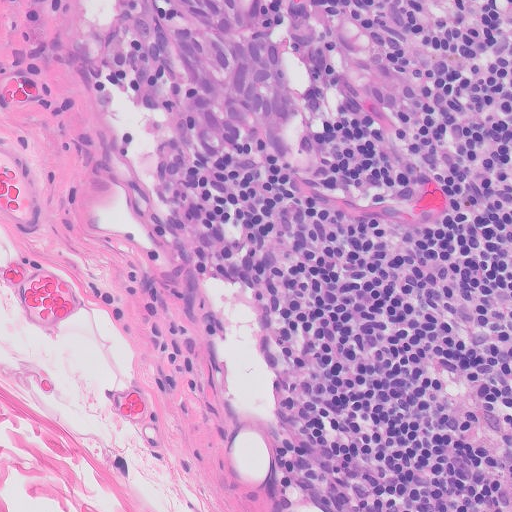
A 0.26-mm field of an H&E-stained sentinel lymph node from a breast-cancer patient (whole-slide image), shown at about 20×.
Question: Which parts of this field are metastatic tumour? Answer with the outline of each region, in pixels.
Answer: Tumour region outline (a closed clockwise path, crop pixels): (145, 0), (278, 0), (297, 96), (275, 154), (242, 162), (184, 143), (154, 82).
About 10% of this field is tumour.

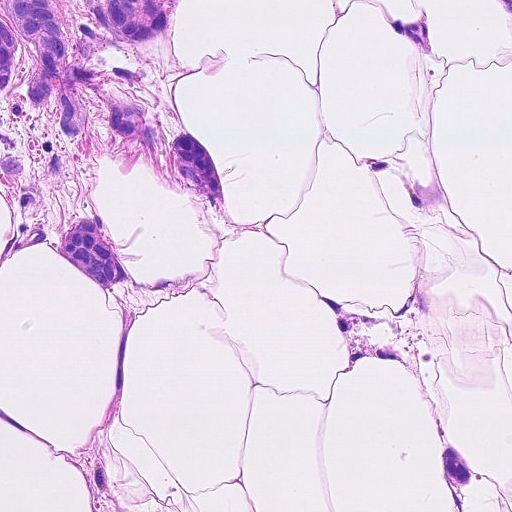
H&E-stained section of a sentinel lymph node (breast cancer), from a whole-slide image, viewed at about 20×: the field is about 0.23 mm across.
Question: Which parts of this field are metastatic tumour? Answer with the outline of each region, in pixels.
Answer: The outlined metastatic tumour's edge, as a closed clockwise path of 15 points: (0, 0), (186, 0), (149, 64), (200, 129), (224, 181), (224, 214), (155, 169), (108, 158), (91, 170), (128, 255), (125, 285), (92, 287), (51, 244), (8, 252), (0, 266).
The annotated tumour makes up about 15% of the crop.

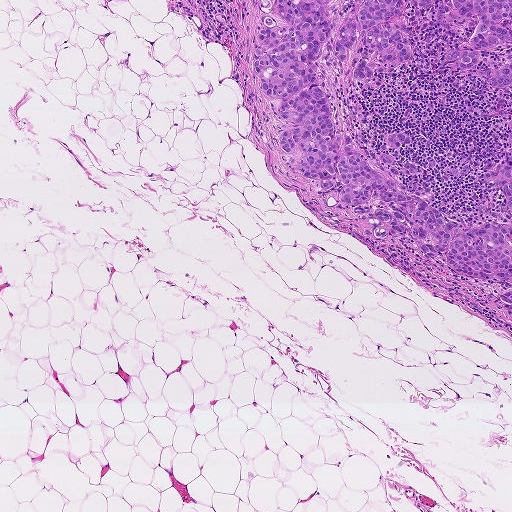
This is a crop of a whole-slide image: an H&E-stained breast-cancer sentinel lymph node section at roughly 5× magnification (the crop spans about 0.93 mm).
Question: Which parts of this field are metastatic tumour? Answer with the outline of each region, in pixels.
Answer: Boundaries of six metastatic tumour regions, simplified and listed clockwise, largest first: region 1: (257, 0), (331, 0), (326, 9), (336, 27), (314, 62), (329, 94), (335, 133), (353, 135), (374, 164), (388, 151), (385, 140), (393, 131), (404, 131), (411, 143), (389, 154), (396, 156), (396, 167), (416, 160), (424, 173), (393, 177), (450, 220), (511, 224), (511, 285), (452, 272), (445, 253), (421, 254), (408, 235), (375, 239), (364, 220), (336, 198), (339, 185), (317, 191), (289, 170), (277, 138), (287, 123), (277, 116), (284, 101), (262, 93), (252, 68); region 2: (356, 0), (432, 0), (434, 4), (434, 9), (422, 11), (421, 18), (414, 17), (412, 6), (402, 11), (413, 56), (405, 64), (374, 79), (371, 85), (362, 85), (348, 76), (362, 45), (358, 36), (345, 62), (333, 59), (336, 37); region 3: (449, 0), (511, 0), (511, 44), (502, 42), (489, 49), (479, 50), (481, 64), (473, 72), (462, 72), (444, 57), (447, 50), (466, 48), (465, 41), (477, 23), (475, 18), (471, 17), (456, 28), (442, 25), (436, 19), (437, 8), (442, 3), (447, 3); region 4: (511, 119), (511, 217), (508, 216), (505, 204), (503, 193), (494, 185), (483, 182), (479, 174), (488, 166), (499, 162), (505, 152), (506, 129); region 5: (511, 61), (511, 86), (492, 90), (476, 74), (479, 70), (502, 66); region 6: (511, 290), (511, 317), (504, 308), (498, 299), (497, 293).
Tumour covers about 15% of the frame.

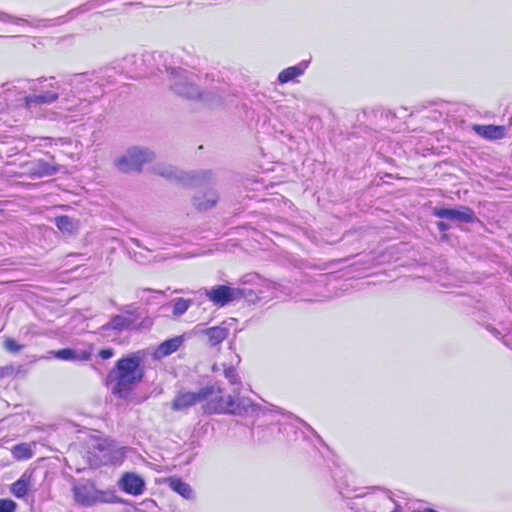
This is a crop of a whole-slide image: an H&E-stained breast-cancer sentinel lymph node section at roughly 40× magnification (the crop spans about 0.12 mm).
Question: Which parts of this field are metastatic tumour? Answer with the outline of each region, in pixels.
Answer: Tumour region outline (a closed clockwise path, crop pixels): (156, 68), (228, 89), (265, 124), (265, 189), (239, 238), (173, 254), (107, 238), (80, 182), (73, 141), (94, 85).
About 10% of the image area is annotated as tumour.